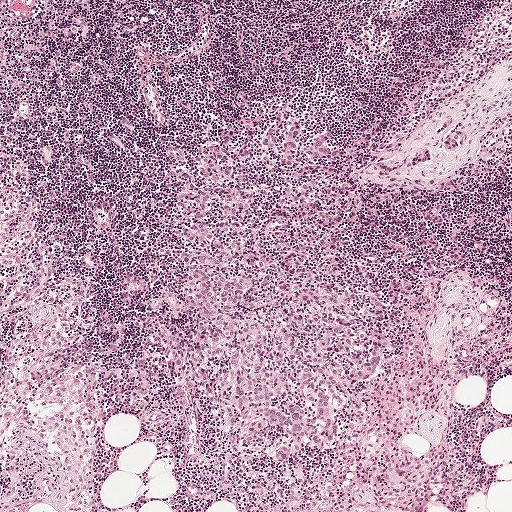
H&E-stained section of a sentinel lymph node (breast cancer), from a whole-slide image, viewed at about 5×: the field is about 1 mm across.
Question: Where is the metastatic tumour in this field? Give each region's outline as (x, y) pixel points.
Answer: Boundaries of three metastatic tumour regions, simplified and listed clockwise, largest first: region 1: (274, 118), (307, 124), (307, 154), (314, 135), (334, 130), (330, 144), (358, 150), (364, 215), (341, 270), (374, 346), (384, 336), (374, 376), (350, 382), (334, 442), (320, 446), (313, 433), (290, 463), (240, 450), (166, 350), (195, 328), (170, 170), (204, 185), (207, 145), (262, 142); region 2: (428, 148), (431, 150), (432, 156), (432, 158), (428, 161), (421, 162), (412, 167), (408, 167), (406, 165), (407, 159), (416, 152); region 3: (452, 130), (459, 135), (460, 147), (455, 150), (452, 150), (446, 148), (444, 143), (444, 139), (445, 136).
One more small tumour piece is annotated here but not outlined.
The annotated tumour makes up about 20% of the crop.